Image:
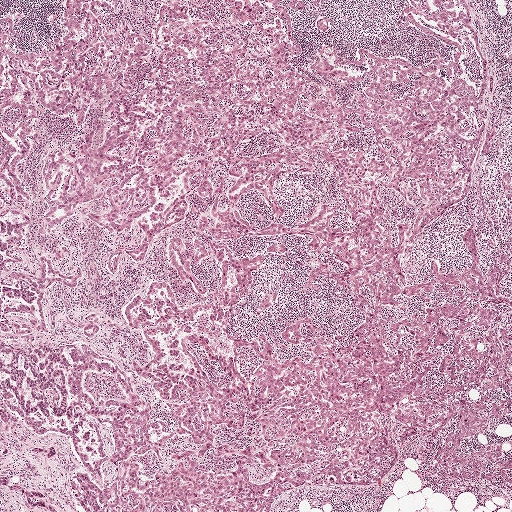
This is a crop of a whole-slide image: an H&E-stained breast-cancer sentinel lymph node section at roughly 2.5× magnification (the crop spans about 2.0 mm).
Question:
Describe where the metastatic carcinoma lies in this crop.
Answer:
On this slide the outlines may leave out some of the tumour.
Boundaries of two metastatic tumour regions, simplified and listed clockwise, largest first: region 1: (378, 318), (396, 349), (406, 349), (406, 376), (432, 375), (385, 414), (396, 466), (353, 488), (301, 481), (274, 511), (84, 511), (65, 495), (80, 472), (104, 484), (128, 462), (150, 479), (186, 457), (214, 475), (238, 459), (206, 461), (195, 454), (170, 456), (191, 439), (130, 364), (152, 358), (150, 331), (162, 363), (190, 364), (182, 340), (227, 387), (187, 336), (228, 351), (250, 382), (257, 367), (307, 362), (319, 347); region 2: (333, 44), (351, 56), (360, 44), (424, 65), (438, 51), (455, 59), (458, 46), (473, 90), (486, 60), (490, 124), (465, 195), (429, 217), (400, 254), (411, 212), (378, 190), (394, 255), (408, 282), (427, 279), (431, 292), (357, 314), (343, 291), (318, 282), (315, 294), (305, 289), (320, 264), (341, 273), (342, 263), (309, 250), (304, 236), (255, 230), (324, 203), (335, 209), (334, 227), (354, 228), (317, 146), (379, 150), (312, 73), (314, 48).
The annotated tumour makes up about 25% of the crop.